A 1-mm field of an H&E-stained sentinel lymph node from a breast-cancer patient (whole-slide image), shown at about 5×.
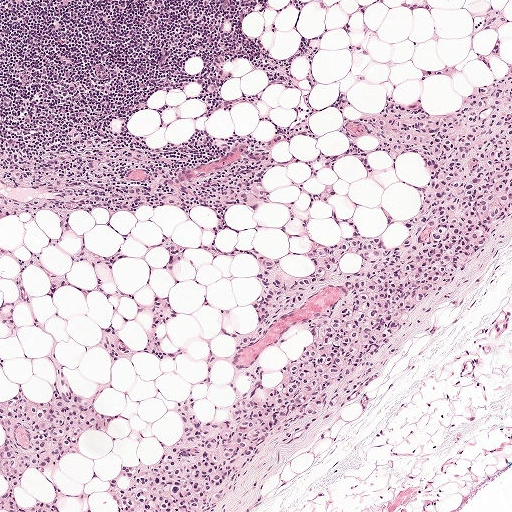
Boundaries of four metastatic tumour regions, simplified and listed clockwise, largest first: region 1: (511, 66), (511, 216), (209, 511), (115, 511), (109, 477), (185, 431), (188, 391), (213, 423), (238, 369), (278, 379), (346, 287), (236, 347), (257, 270), (198, 246), (204, 202), (68, 230), (50, 208), (0, 218), (0, 136), (91, 127), (206, 172), (288, 125), (390, 102), (448, 116); region 2: (60, 362), (77, 392), (88, 394), (102, 384), (93, 409), (123, 413), (103, 433), (85, 431), (79, 453), (53, 468), (32, 469), (16, 487), (20, 505), (51, 500), (59, 511), (0, 511), (0, 489), (9, 487), (0, 472), (0, 399), (20, 378), (26, 393), (49, 398); region 3: (171, 230), (186, 247), (170, 288), (164, 264), (168, 247), (107, 262), (112, 276), (99, 291), (80, 298), (70, 285), (58, 285), (52, 294), (37, 294), (32, 305), (40, 325), (23, 322), (13, 332), (2, 327), (0, 303), (15, 297), (15, 287), (10, 279), (0, 278), (0, 248), (7, 244), (17, 247), (20, 256), (33, 253), (86, 285), (86, 264), (67, 256), (67, 250), (82, 246), (83, 237), (94, 249), (111, 248), (118, 241), (126, 250), (139, 251); region 4: (169, 290), (168, 301), (175, 312), (158, 322), (156, 336), (160, 344), (167, 348), (184, 346), (182, 355), (173, 361), (158, 362), (150, 352), (144, 350), (130, 358), (122, 359), (119, 356), (117, 362), (109, 363), (102, 350), (95, 342), (96, 336), (101, 328), (108, 323), (115, 324), (123, 342), (144, 346), (143, 329), (148, 325), (149, 317), (146, 312), (128, 304), (126, 291), (148, 301), (152, 294), (163, 294).
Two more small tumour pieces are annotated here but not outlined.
About 40% of this field is tumour.